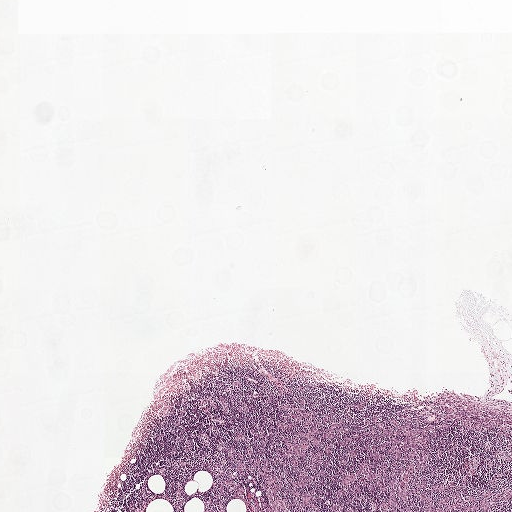
A 2.0-mm field of an H&E-stained sentinel lymph node from a breast-cancer patient (whole-slide image), shown at about 2.5×.
Metastatic tumour is annotated in this field.
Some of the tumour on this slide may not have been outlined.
The outlined metastatic tumour's edge, as a closed clockwise path of 13 points: (193, 372), (285, 389), (322, 406), (471, 402), (511, 411), (511, 511), (246, 511), (235, 499), (226, 511), (209, 511), (212, 479), (182, 462), (151, 395).
About 15% of the image area is annotated as tumour.